Lymph node section stained with H&E, from a whole-slide image of a breast-cancer sentinel node. Magnification about 20×, about 0.25 mm across the frame.
Question: 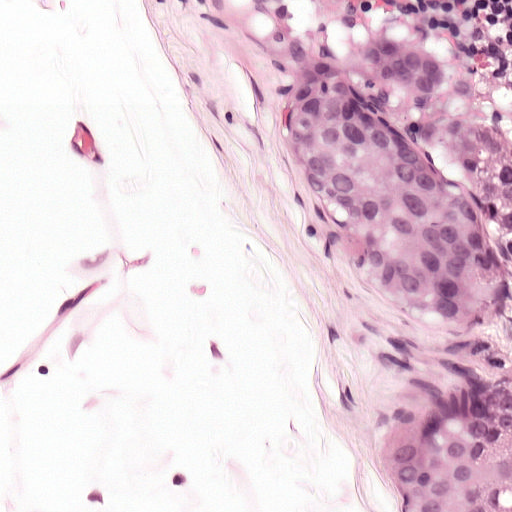
Roughly what share of this field is metastatic tumour?

Choices:
 (A) about 10% to 20%
 (B) about 50% or more
 (C) about 25% to 45%
 (D) none: no tumour is outlined
 (E) about 5% or less

Answer: (C) about 25% to 45%
About 25% of the field is tumour.
Two metastatic tumour regions, each outlined as a closed clockwise path in crop pixels (x, y), largest first: region 1: (347, 28), (398, 34), (511, 112), (511, 272), (476, 238), (489, 319), (404, 319), (358, 299), (321, 264), (278, 166), (279, 114), (299, 68); region 2: (511, 386), (511, 511), (381, 511), (372, 484), (389, 436), (432, 412).